Question: 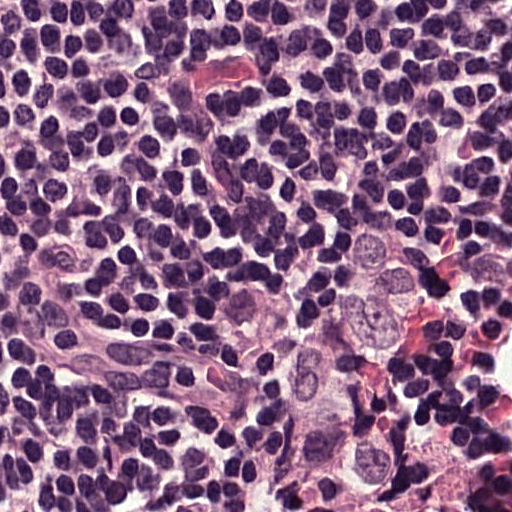
About what magnification does this crop show?

Choices:
 (A) about 40×
 (B) about 5×
 (C) about 20×
 (D) about 10×
 (E) about 2.5×

Answer: (A) about 40×
Lymph node section stained with H&E, from a whole-slide image of a breast-cancer sentinel node. Magnification about 40×, about 0.12 mm across the frame.
One metastatic tumour region; its boundary, reduced to 13 corners and listed clockwise: (348, 229), (376, 229), (411, 251), (422, 284), (422, 308), (389, 371), (391, 476), (369, 489), (350, 489), (277, 444), (276, 398), (317, 298), (330, 246).
About 10% of this field is tumour.